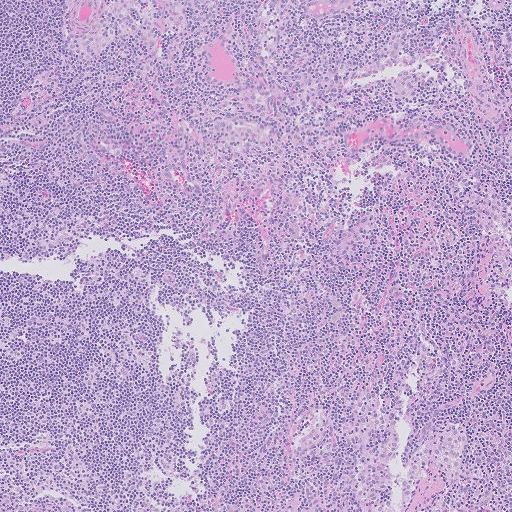
This is a crop of a whole-slide image: an H&E-stained breast-cancer sentinel lymph node section at roughly 5× magnification (the crop spans about 1.0 mm).